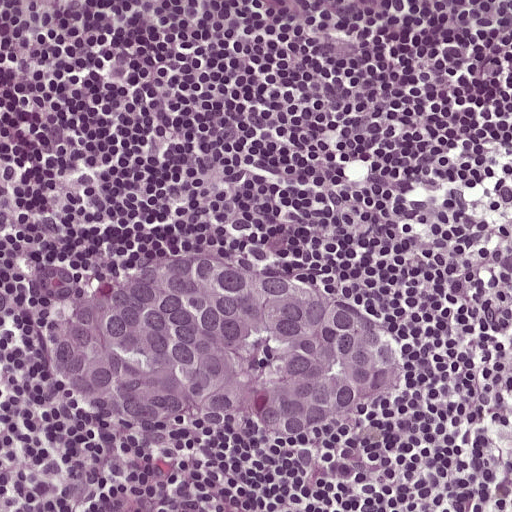
A 0.25-mm field of an H&E-stained sentinel lymph node from a breast-cancer patient (whole-slide image), shown at about 20×.
The outlined metastatic tumour's edge, as a closed clockwise path of 14 points: (257, 236), (362, 292), (404, 334), (412, 387), (368, 419), (261, 446), (212, 472), (244, 511), (214, 511), (180, 444), (74, 411), (46, 364), (49, 310), (147, 260).
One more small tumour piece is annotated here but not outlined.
Tumour covers about 25% of the frame.